Question: 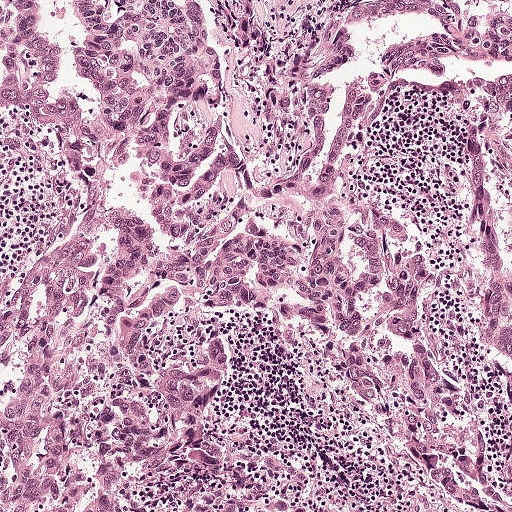
Which magnification is this H&E lymph node field most likely shown at?

Choices:
 (A) about 20×
 (B) about 10×
 (C) about 5×
 (D) about 2.5×
 (E) about 40×

Answer: (B) about 10×
Lymph node section stained with H&E, from a whole-slide image of a breast-cancer sentinel node. Magnification about 10×, about 0.5 mm across the frame.